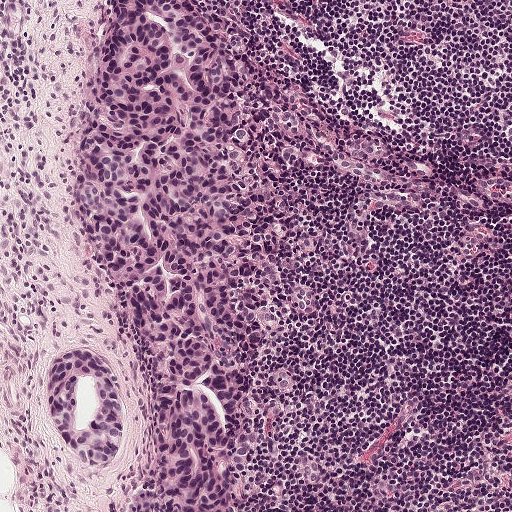
A 0.5-mm field of an H&E-stained sentinel lymph node from a breast-cancer patient (whole-slide image), shown at about 10×.
Outlines of two tumour regions, largest first (closed clockwise paths, crop pixels): region 1: (227, 0), (252, 68), (344, 130), (386, 140), (389, 162), (420, 162), (449, 202), (380, 219), (355, 264), (347, 227), (377, 195), (288, 162), (325, 250), (316, 311), (266, 355), (284, 405), (242, 511), (174, 511), (165, 500), (152, 468), (157, 376), (94, 264), (70, 182), (121, 1); region 2: (72, 351), (102, 356), (123, 384), (128, 412), (126, 442), (116, 462), (102, 471), (86, 471), (55, 440), (49, 425), (45, 376), (51, 362).
Region 2 encloses a non-tumour hole of about 15% of its area.
About 40% of this field is tumour.